Lymph node section stained with H&E, from a whole-slide image of a breast-cancer sentinel node. Magnification about 20×, about 0.25 mm across the frame.
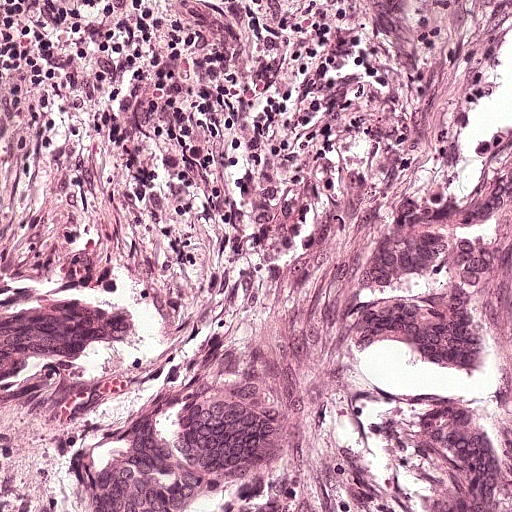
Question: Does this lymph node field contain metastatic tumour?
Answer: Yes.
Metastatic tumour outline, simplified to 11 points and listed clockwise in crop pixels (x, y): (510, 51), (511, 511), (0, 511), (0, 332), (78, 312), (238, 342), (300, 322), (332, 298), (366, 246), (379, 250), (413, 165).
Tumour covers about 45% of the frame.